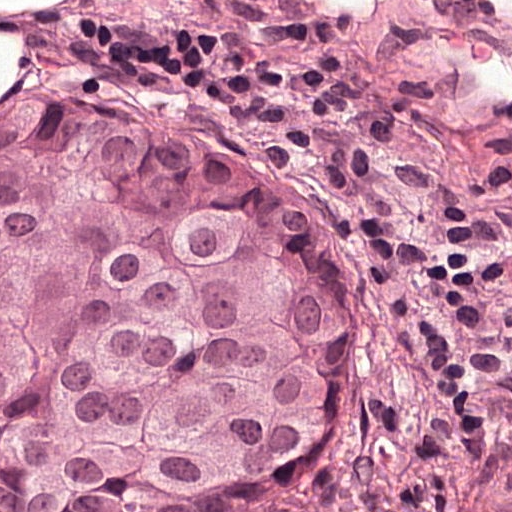
H&E-stained section of a sentinel lymph node (breast cancer), from a whole-slide image, viewed at about 40×: the field is about 0.12 mm across.
The outlined metastatic tumour's edge, as a closed clockwise path of 10 points: (87, 85), (135, 137), (224, 178), (254, 215), (317, 256), (356, 341), (354, 433), (331, 511), (0, 511), (0, 103).
About 45% of this field is tumour.